Image:
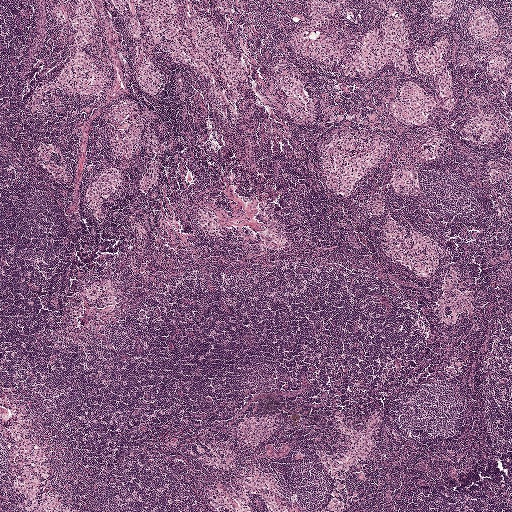
Lymph node section stained with H&E, from a whole-slide image of a breast-cancer sentinel node. Magnification about 2.5×, about 2.0 mm across the frame.
Question:
Is any metastatic breast cancer visible in this crop?
Answer:
No. No metastatic tumour is outlined in this field.